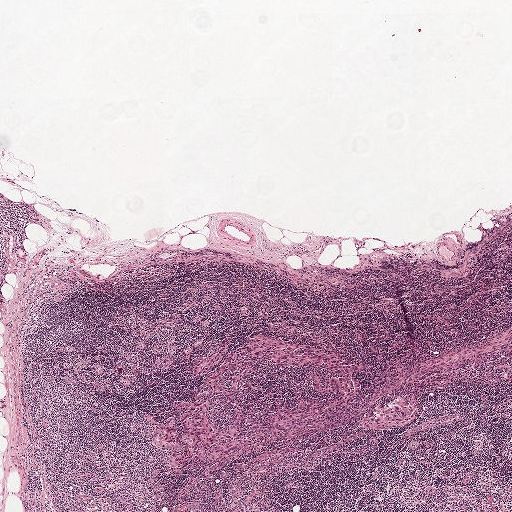
H&E-stained section of a sentinel lymph node (breast cancer), from a whole-slide image, viewed at about 2.5×: the field is about 2.0 mm across.
Question: Is there metastatic carcinoma in this field?
Answer: Yes.
Boundaries of two metastatic tumour regions, simplified and listed clockwise, largest first: region 1: (256, 327), (325, 348), (364, 363), (364, 368), (356, 369), (359, 392), (339, 408), (240, 450), (190, 462), (175, 476), (164, 460), (168, 451), (149, 443), (150, 428), (142, 416), (148, 413), (161, 423), (169, 403), (191, 398), (199, 378), (190, 370), (227, 337), (228, 350), (238, 348); region 2: (404, 393), (411, 393), (417, 416), (405, 426), (398, 428), (364, 429), (356, 427), (355, 421), (358, 416), (374, 405), (392, 401), (394, 397).
The annotated tumour makes up about 5% of the crop.